Lymph node section stained with H&E, from a whole-slide image of a breast-cancer sentinel node. Magnification about 10×, about 0.5 mm across the frame.
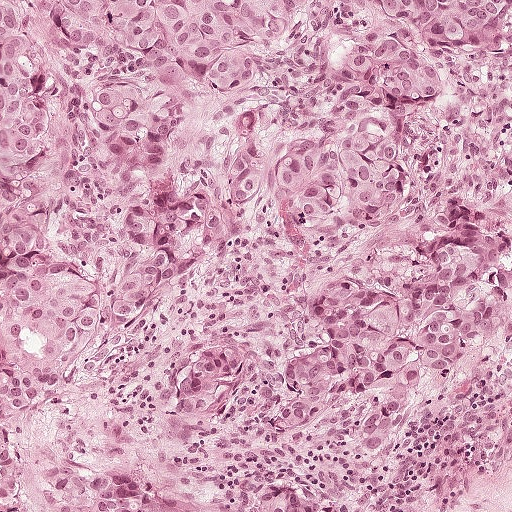
Boundaries of two metastatic tumour regions, simplified and listed clockwise, largest first: region 1: (0, 0), (511, 0), (511, 308), (416, 429), (352, 454), (296, 429), (218, 423), (167, 396), (164, 371), (202, 342), (276, 368), (322, 332), (328, 275), (367, 242), (364, 216), (260, 194), (232, 208), (152, 318), (58, 385), (22, 390), (7, 418), (13, 486), (0, 496); region 2: (106, 466), (126, 470), (140, 476), (160, 503), (162, 511), (86, 511), (89, 503), (89, 480), (91, 470).
Tumour covers about 70% of the frame.